Question: 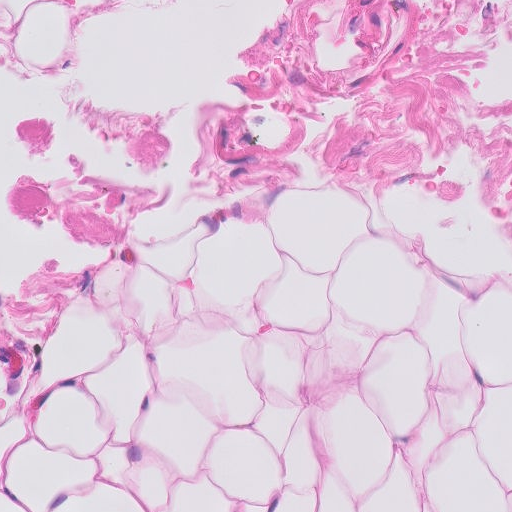
About what magnification does this crop show?

Choices:
 (A) about 10×
 (B) about 40×
 (C) about 20×
 (D) about 2.5×
 (E) about 5×

Answer: (C) about 20×
H&E-stained section of a sentinel lymph node (breast cancer), from a whole-slide image, viewed at about 20×: the field is about 0.26 mm across.